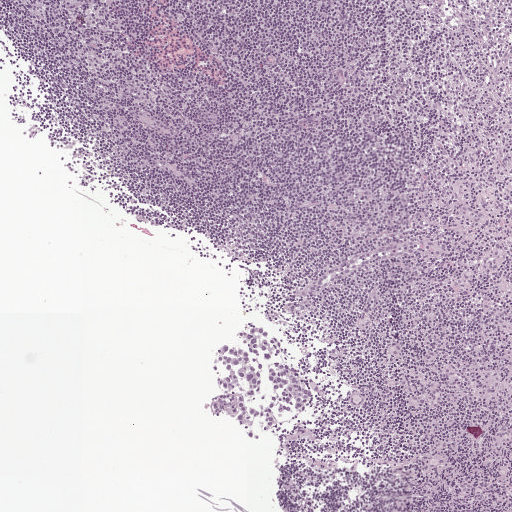
A 1-mm field of an H&E-stained sentinel lymph node from a breast-cancer patient (whole-slide image), shown at about 5×.
Metastatic tumour outline, simplified to 15 points and listed clockwise in crop pixels (x, y): (251, 325), (270, 334), (312, 393), (312, 404), (298, 422), (260, 441), (239, 436), (231, 429), (228, 418), (206, 414), (212, 392), (211, 359), (216, 348), (234, 338), (240, 330).
About 5% of the image area is annotated as tumour.